Question: 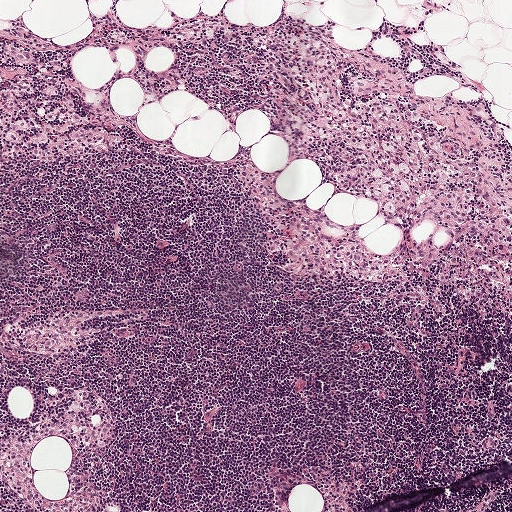
A 1-mm field of an H&E-stained sentinel lymph node from a breast-cancer patient (whole-slide image), shown at about 5×.
About how much of this crop is taken up by metastatic carcinoma?

Choices:
 (A) about 50% or more
 (B) none: no tumour is outlined
 (C) about 10% to 20%
 (D) about 5% or less
 (E) about 25% to 45%

Answer: (B) none: no tumour is outlined
No metastatic tumour is outlined in this field.